Lymph node section stained with H&E, from a whole-slide image of a breast-cancer sentinel node. Magnification about 20×, about 0.25 mm across the frame.
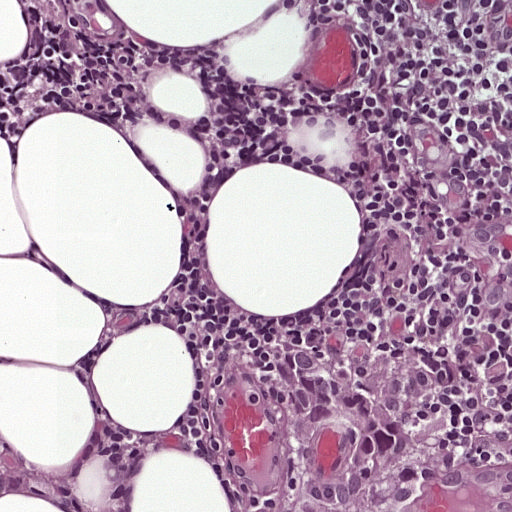
Question: Describe where the metastatic carcinoma lies in this crop.
Answer: Two metastatic tumour regions, each outlined as a closed clockwise path in crop pixels (x, y), largest first: region 1: (318, 353), (366, 380), (435, 369), (414, 436), (450, 476), (472, 511), (293, 511), (356, 464), (358, 437), (346, 412), (304, 377), (290, 354); region 2: (511, 213), (511, 296), (488, 322), (456, 348), (492, 298), (488, 272), (472, 250), (469, 224).
About 5% of the image area is annotated as tumour.